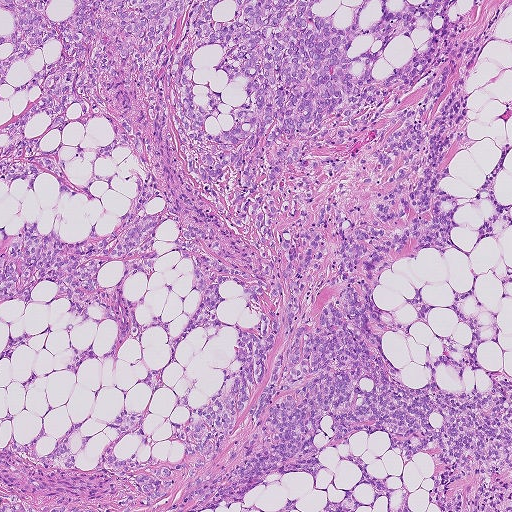
H&E-stained section of a sentinel lymph node (breast cancer), from a whole-slide image, viewed at about 5×: the field is about 0.93 mm across.
Question: Where is the metastatic tumour in this field? Give each region's outline as (x, y) pixel points.
Answer: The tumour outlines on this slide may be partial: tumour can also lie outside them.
Tumour region outline (a closed clockwise path, crop pixels): (0, 0), (487, 0), (460, 40), (511, 0), (439, 183), (471, 193), (505, 143), (494, 188), (511, 225), (468, 256), (401, 257), (373, 299), (410, 321), (403, 296), (422, 288), (447, 306), (469, 268), (492, 310), (511, 266), (500, 337), (477, 352), (509, 372), (511, 511), (0, 511).
About 95% of the image area is annotated as tumour.